Question: 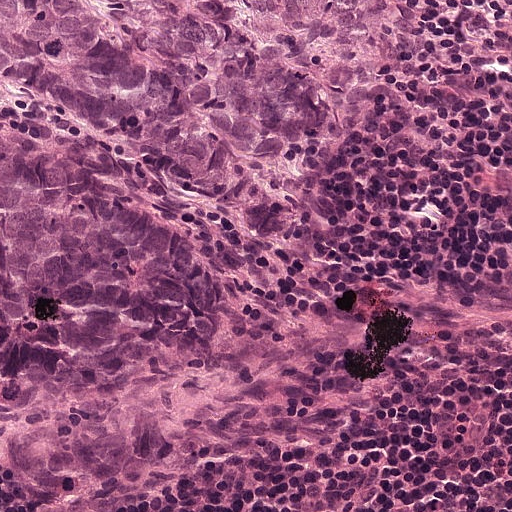
This is a crop of a whole-slide image: an H&E-stained breast-cancer sentinel lymph node section at roughly 20× magnification (the crop spans about 0.25 mm).
Roughly what share of this field is metastatic tumour?

Choices:
 (A) about 5% or less
 (B) about 25% to 45%
 (C) about 50% or more
 (D) none: no tumour is outlined
 (E) about 10% to 20%

Answer: (B) about 25% to 45%
About 40% of the field is tumour.
Outlines of two tumour regions, largest first (closed clockwise paths, crop pixels): region 1: (0, 0), (393, 0), (397, 14), (395, 55), (361, 137), (280, 185), (295, 214), (282, 239), (240, 239), (104, 140), (2, 90); region 2: (0, 140), (100, 182), (186, 237), (204, 253), (219, 303), (216, 337), (198, 353), (132, 376), (100, 398), (4, 411).